Question: 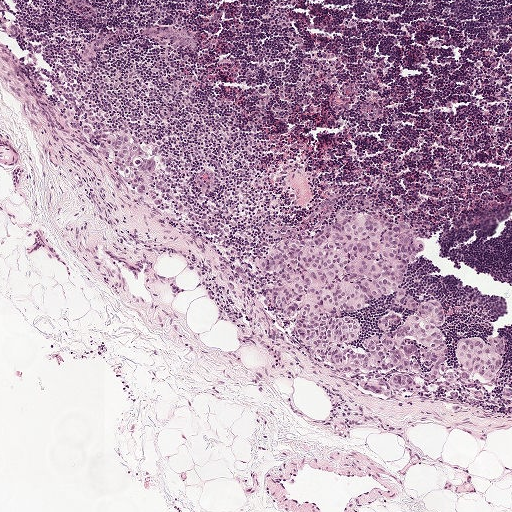
A 1-mm field of an H&E-stained sentinel lymph node from a breast-cancer patient (whole-slide image), shown at about 5×.
What fraction of the image area is metastatic tumour?

Choices:
 (A) none: no tumour is outlined
 (B) about 25% to 45%
 (C) about 10% to 20%
 (D) about 50% or more
 (E) about 5% or less

Answer: (C) about 10% to 20%
Four metastatic tumour regions, each outlined as a closed clockwise path in crop pixels (x, y), largest first: region 1: (378, 206), (409, 222), (424, 242), (404, 281), (418, 306), (403, 309), (394, 292), (343, 311), (364, 332), (355, 350), (382, 334), (381, 317), (397, 314), (403, 324), (436, 299), (449, 364), (463, 367), (462, 336), (496, 336), (503, 360), (497, 378), (474, 372), (474, 388), (441, 389), (423, 375), (428, 365), (416, 339), (393, 349), (414, 347), (420, 374), (337, 371), (292, 334), (272, 298), (274, 275), (255, 262), (282, 239), (318, 237), (344, 208); region 2: (88, 123), (106, 132), (124, 128), (137, 137), (144, 154), (152, 159), (158, 170), (166, 175), (173, 192), (183, 205), (184, 211), (174, 212), (169, 206), (163, 210), (153, 209), (130, 193), (110, 165), (96, 155), (82, 140), (78, 129), (80, 125); region 3: (386, 378), (387, 382), (384, 388), (390, 389), (390, 395), (385, 397), (371, 391), (364, 390), (364, 383), (372, 379); region 4: (396, 374), (409, 374), (413, 376), (414, 384), (409, 390), (404, 388), (396, 388), (390, 383).
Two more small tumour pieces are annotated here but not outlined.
About 10% of the field is tumour.